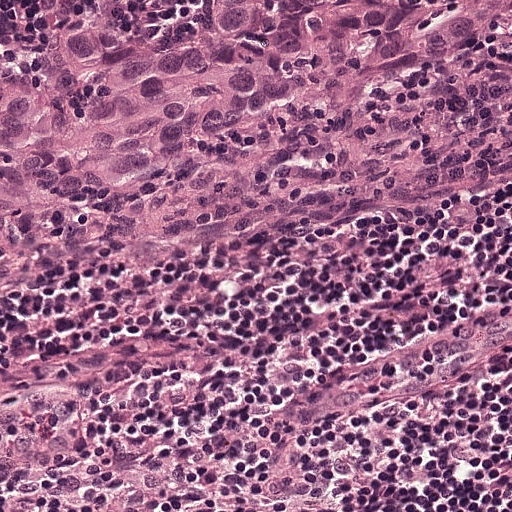
H&E-stained section of a sentinel lymph node (breast cancer), from a whole-slide image, viewed at about 20×: the field is about 0.25 mm across.
One metastatic tumour region; its boundary, reduced to 7 corners and listed clockwise: (0, 0), (511, 0), (511, 36), (400, 67), (314, 112), (86, 189), (0, 234).
Tumour covers about 25% of the frame.